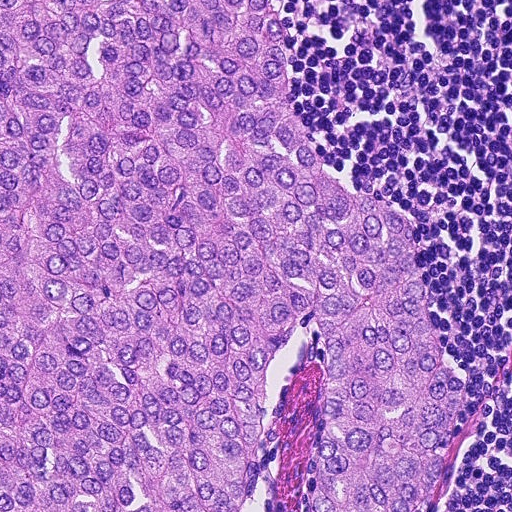
A 0.23-mm field of an H&E-stained sentinel lymph node from a breast-cancer patient (whole-slide image), shown at about 20×.
Metastatic tumour is annotated in this field.
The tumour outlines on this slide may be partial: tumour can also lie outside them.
The outlined metastatic tumour's edge, as a closed clockwise path of 15 points: (0, 0), (270, 0), (287, 96), (330, 168), (412, 228), (431, 336), (462, 376), (443, 482), (422, 511), (315, 511), (324, 362), (314, 320), (263, 374), (248, 504), (0, 511).
About 70% of the image area is annotated as tumour.